Image:
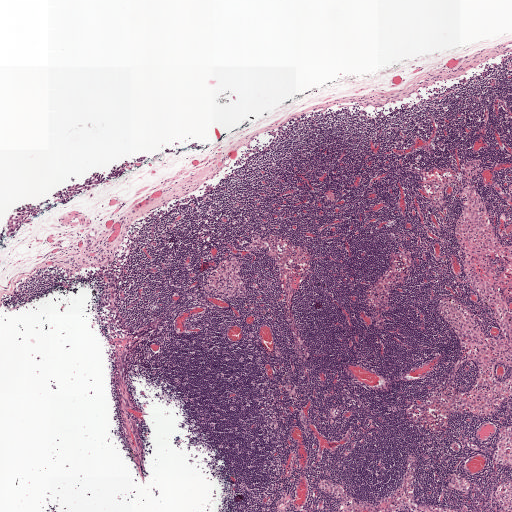
A 2.0-mm field of an H&E-stained sentinel lymph node from a breast-cancer patient (whole-slide image), shown at about 2.5×.
Question:
Trace the edge of each tumour region in this crop, as (x, y) pixel points.
Answer:
Metastatic tumour outline, simplified to 13 points and listed clockwise in crop pixels (x, y): (118, 164), (126, 165), (124, 175), (80, 194), (69, 203), (61, 203), (27, 224), (18, 234), (0, 241), (0, 230), (6, 219), (18, 206), (93, 172).
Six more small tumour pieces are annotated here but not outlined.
Under 5% of the image area is annotated as tumour.